Lymph node section stained with H&E, from a whole-slide image of a breast-cancer sentinel node. Magnification about 20×, about 0.25 mm across the frame.
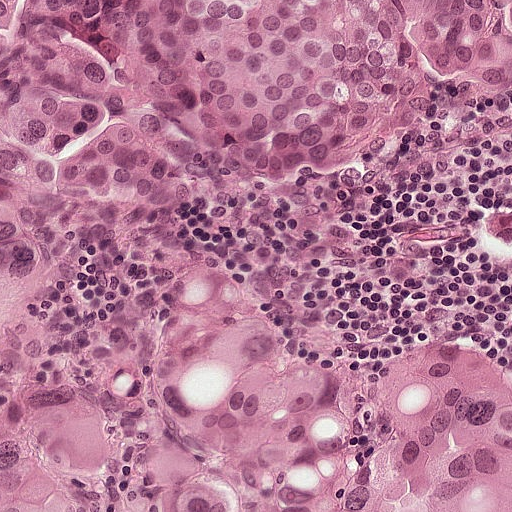
This field holds annotated metastatic tumour.
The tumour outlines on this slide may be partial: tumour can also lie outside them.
Metastatic tumour outline, simplified to 16 points and listed clockwise in crop pixels (x, y): (0, 0), (511, 0), (511, 96), (464, 100), (340, 180), (186, 206), (178, 225), (262, 320), (341, 374), (368, 372), (390, 350), (430, 338), (456, 338), (511, 372), (511, 511), (0, 511).
The annotated tumour makes up about 80% of the crop.